Lymph node section stained with H&E, from a whole-slide image of a breast-cancer sentinel node. Magnification about 10×, about 0.5 mm across the frame.
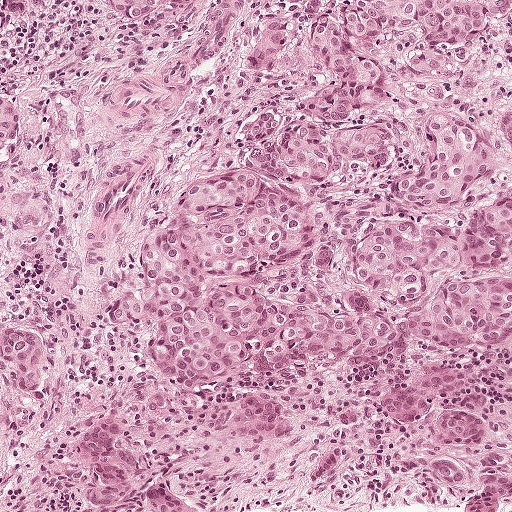
Metastatic tumour is annotated in this field.
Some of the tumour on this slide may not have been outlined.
Outlines of three tumour regions, largest first (closed clockwise paths, crop pixels): region 1: (224, 168), (306, 190), (324, 214), (323, 234), (310, 253), (273, 269), (264, 292), (274, 299), (374, 292), (394, 322), (394, 347), (366, 366), (332, 372), (191, 374), (162, 366), (149, 348), (132, 252), (150, 221), (196, 180); region 2: (511, 0), (511, 18), (485, 25), (432, 62), (400, 65), (384, 115), (374, 124), (356, 124), (326, 118), (302, 96), (302, 85), (311, 72), (306, 24), (316, 1); region 3: (188, 0), (166, 16), (150, 23), (121, 23), (100, 10), (90, 1).
About 20% of the image area is annotated as tumour.